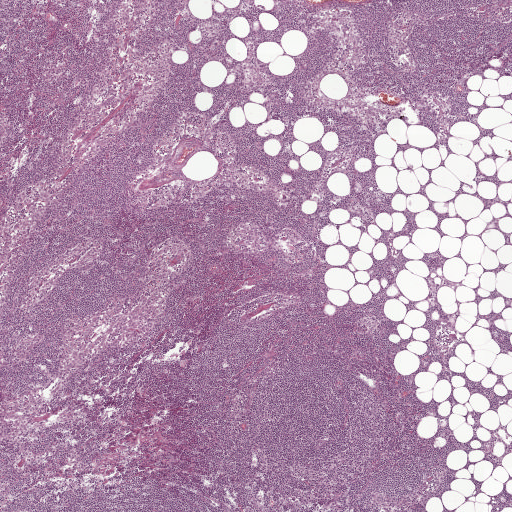
A 2.0-mm field of an H&E-stained sentinel lymph node from a breast-cancer patient (whole-slide image), shown at about 2.5×.